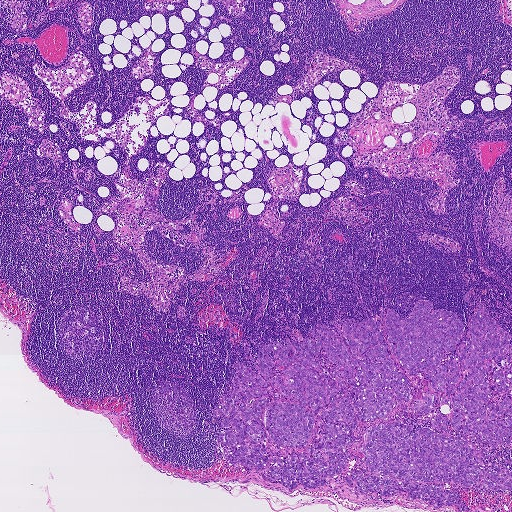
A 1.9-mm field of an H&E-stained sentinel lymph node from a breast-cancer patient (whole-slide image), shown at about 2.5×.
The outlined metastatic tumour's edge, as a closed clockwise path of 22 points: (425, 299), (465, 326), (443, 362), (451, 359), (465, 336), (479, 303), (508, 329), (511, 443), (467, 435), (511, 488), (431, 483), (492, 511), (334, 477), (290, 491), (227, 462), (213, 414), (234, 364), (257, 374), (263, 343), (315, 344), (316, 324), (341, 335).
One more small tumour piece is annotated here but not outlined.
The annotated tumour makes up about 20% of the crop.